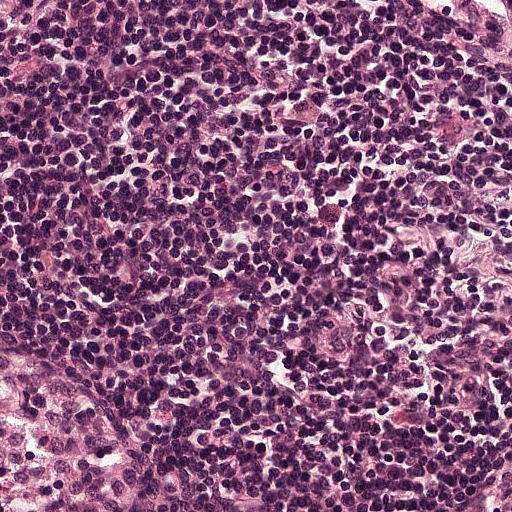
A 0.25-mm field of an H&E-stained sentinel lymph node from a breast-cancer patient (whole-slide image), shown at about 20×.